This is a crop of a whole-slide image: an H&E-stained breast-cancer sentinel lymph node section at roughly 20× magnification (the crop spans about 0.25 mm).
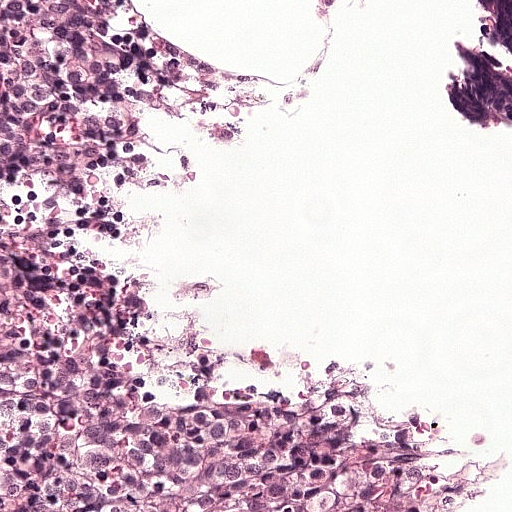
This field holds annotated metastatic tumour.
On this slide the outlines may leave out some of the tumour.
Tumour region outline (a closed clockwise path, crop pixels): (0, 0), (139, 0), (144, 9), (170, 148), (144, 182), (92, 196), (78, 230), (78, 274), (100, 322), (382, 442), (412, 461), (419, 508), (0, 511).
The annotated tumour makes up about 40% of the crop.